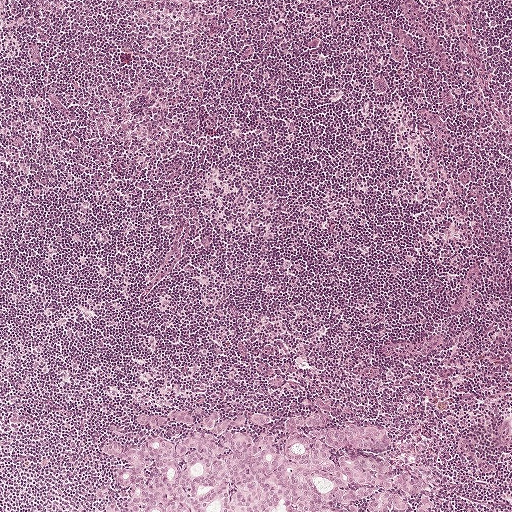
A 1-mm field of an H&E-stained sentinel lymph node from a breast-cancer patient (whole-slide image), shown at about 5×.
Metastatic tumour outline, simplified to 23 points and listed clockwise in crop pixels (x, y): (176, 405), (227, 416), (251, 410), (277, 420), (324, 411), (334, 422), (364, 422), (388, 432), (395, 446), (387, 456), (424, 478), (433, 511), (106, 511), (98, 498), (101, 488), (124, 493), (115, 459), (102, 451), (112, 442), (136, 445), (143, 434), (137, 415), (163, 414).
About 10% of this field is tumour.